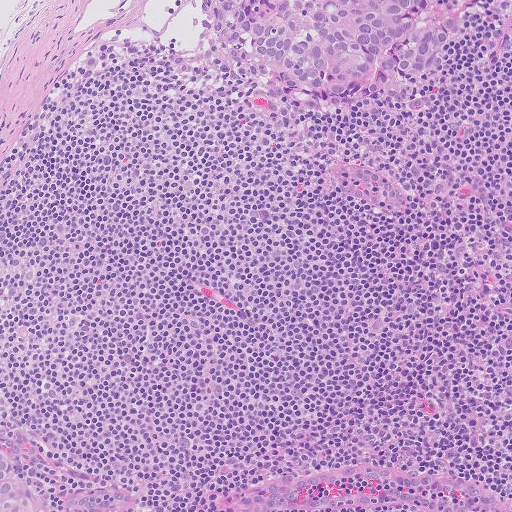
H&E-stained section of a sentinel lymph node (breast cancer), from a whole-slide image, viewed at about 10×: the field is about 0.51 mm across.
Boundaries of two metastatic tumour regions, simplified and listed clockwise, largest first: region 1: (198, 0), (474, 0), (432, 63), (394, 91), (352, 109), (258, 89), (238, 78), (221, 60); region 2: (0, 397), (42, 433), (50, 459), (55, 511), (0, 511).
Tumour covers about 10% of the frame.